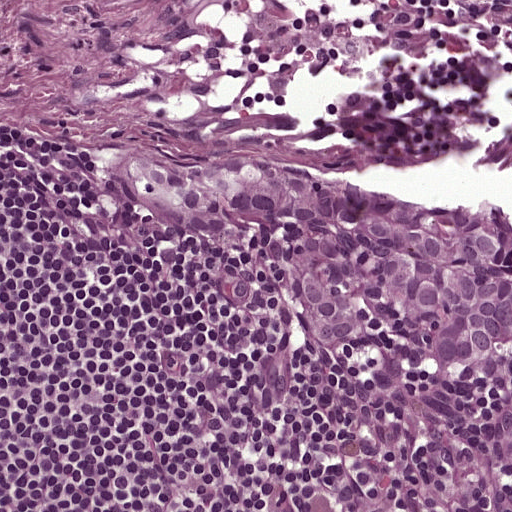
H&E-stained section of a sentinel lymph node (breast cancer), from a whole-slide image, viewed at about 20×: the field is about 0.25 mm across.
Question: Where is the metastatic tumour in this field? Give each region's outline as (x, y) pixel points.
Answer: Tumour region outline (a closed clockwise path, crop pixels): (125, 152), (163, 152), (196, 168), (258, 154), (412, 195), (486, 195), (511, 209), (511, 497), (458, 380), (322, 354), (232, 255), (102, 181).
About 20% of the image area is annotated as tumour.